H&E-stained section of a sentinel lymph node (breast cancer), from a whole-slide image, viewed at about 5×: the field is about 0.93 mm across.
Image:
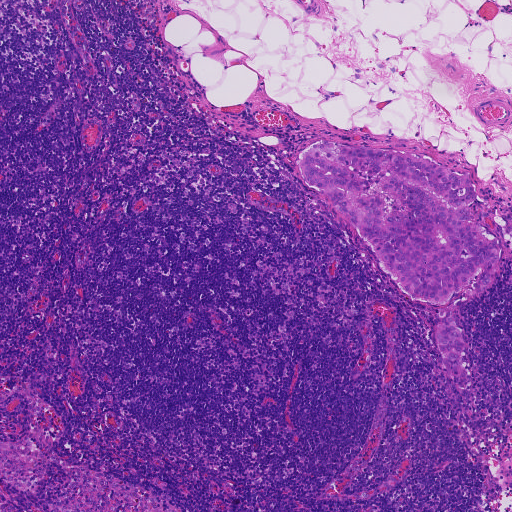
Question:
Where is the metastatic tumour in this field?
Answer:
Two metastatic tumour regions, each outlined as a closed clockwise path in crop pixels (x, y), largest first: region 1: (323, 139), (413, 155), (468, 174), (477, 194), (465, 222), (478, 224), (498, 247), (488, 288), (475, 294), (474, 279), (454, 292), (446, 304), (419, 302), (401, 291), (299, 168), (301, 151); region 2: (450, 316), (462, 331), (465, 344), (458, 362), (461, 367), (466, 370), (467, 376), (459, 378), (448, 373), (435, 334), (444, 318).
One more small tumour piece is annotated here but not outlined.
Tumour covers about 10% of the frame.